Question: 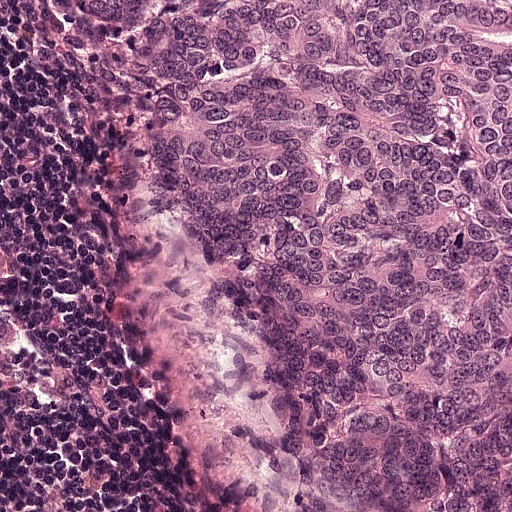
A 0.25-mm field of an H&E-stained sentinel lymph node from a breast-cancer patient (whole-slide image), shown at about 20×.
About how much of this crop is taken up by metastatic carcinoma?

Choices:
 (A) about 5% or less
 (B) about 10% to 20%
 (C) about 25% to 45%
 (D) about 50% or more
 (E) none: no tumour is outlined

Answer: (D) about 50% or more
About 65% of the field is tumour.
Metastatic tumour outline, simplified to 7 points and listed clockwise in crop pixels (x, y): (48, 0), (511, 0), (511, 511), (294, 511), (211, 309), (182, 277), (84, 44).